Question: 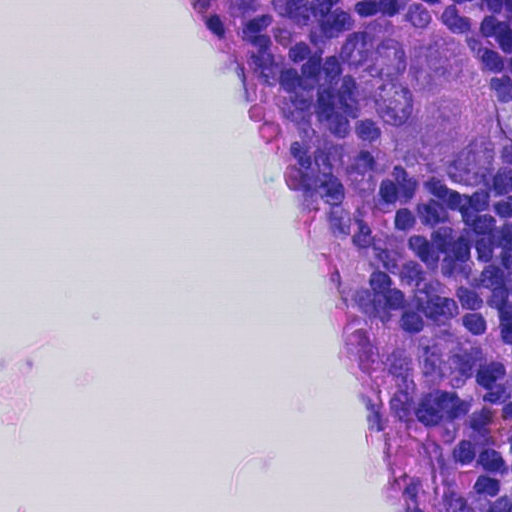
About what magnification does this crop show?

Choices:
 (A) about 40×
 (B) about 10×
 (C) about 5×
 (D) about 2.5×
 (E) about 20×

Answer: (A) about 40×
Lymph node section stained with H&E, from a whole-slide image of a breast-cancer sentinel node. Magnification about 40×, about 0.12 mm across the frame.
The outlined metastatic tumour's edge, as a closed clockwise path of 8 points: (446, 17), (476, 46), (500, 112), (496, 179), (429, 191), (376, 149), (351, 85), (378, 22).
Tumour covers about 5% of the frame.